A 0.93-mm field of an H&E-stained sentinel lymph node from a breast-cancer patient (whole-slide image), shown at about 5×.
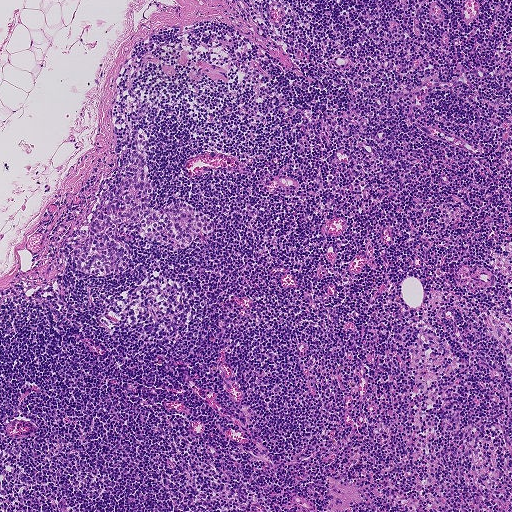
Tumour region outline (a closed clockwise path, crop pixels): (140, 128), (148, 138), (149, 205), (156, 211), (184, 201), (211, 215), (214, 228), (177, 251), (154, 240), (142, 248), (136, 235), (119, 276), (83, 274), (75, 264), (75, 245), (88, 234), (96, 194), (107, 185), (119, 193), (120, 172), (132, 177), (126, 168).
The annotated tumour makes up about 5% of the crop.